Question: 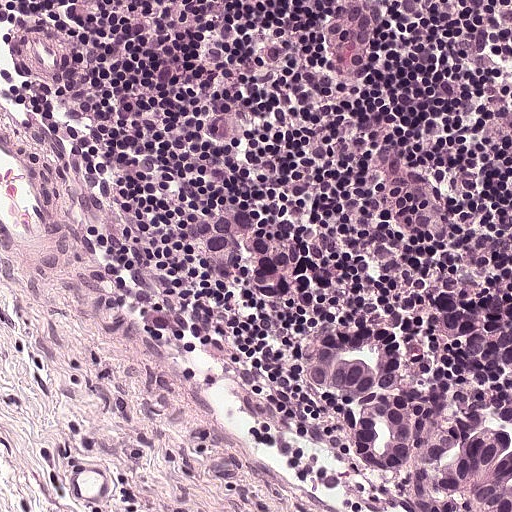
H&E-stained section of a sentinel lymph node (breast cancer), from a whole-slide image, viewed at about 20×: the field is about 0.25 mm across.
Estimate the proportion of this field that is metastatic tumour.

Choices:
 (A) about 50% or more
 (B) about 25% to 45%
 (C) about 5% or less
 (D) about 10% to 20%
 (E) none: no tumour is outlined

Answer: (D) about 10% to 20%
About 10% of the field is tumour.
Two metastatic tumour regions, each outlined as a closed clockwise path in crop pixels (x, y), largest first: region 1: (327, 318), (377, 320), (397, 336), (388, 378), (410, 404), (450, 409), (485, 394), (509, 398), (511, 511), (482, 511), (458, 486), (427, 464), (385, 468), (346, 456), (334, 437), (340, 424), (335, 400), (319, 383), (296, 372), (296, 350), (307, 326); region 2: (232, 195), (256, 200), (278, 224), (285, 225), (292, 242), (286, 287), (273, 294), (250, 294), (231, 282), (215, 278), (182, 258), (168, 238), (176, 214), (196, 198).